Image:
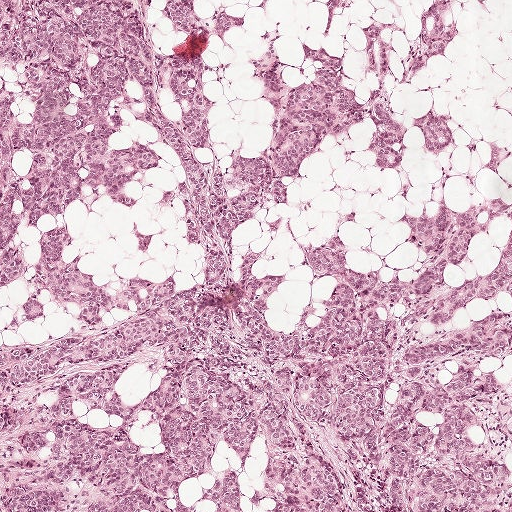
This is a crop of a whole-slide image: an H&E-stained breast-cancer sentinel lymph node section at roughly 5× magnification (the crop spans about 1 mm).
Question:
Where is the metastatic tumour in this field?
Answer:
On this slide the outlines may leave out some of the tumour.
The outlined metastatic tumour's edge, as a closed clockwise path of 23 points: (0, 0), (223, 0), (242, 29), (212, 87), (219, 133), (238, 142), (243, 60), (258, 29), (305, 34), (409, 11), (413, 0), (466, 0), (446, 83), (456, 136), (446, 173), (353, 180), (273, 224), (268, 244), (307, 249), (354, 228), (511, 198), (511, 511), (0, 511).
The annotated tumour makes up about 90% of the crop.